A 2.0-mm field of an H&E-stained sentinel lymph node from a breast-cancer patient (whole-slide image), shown at about 2.5×.
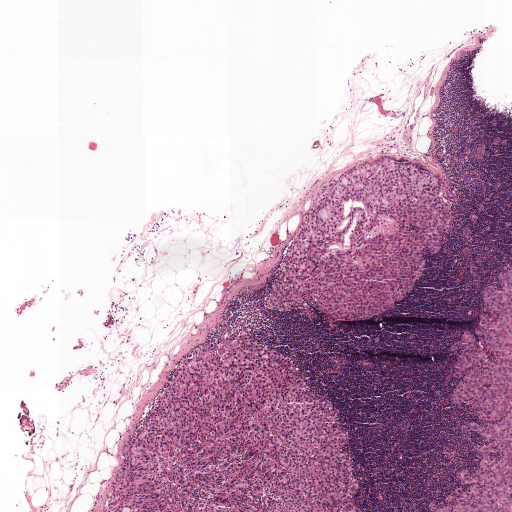
Three metastatic tumour regions, each outlined as a closed clockwise path in crop pixels (x, y), largest first: region 1: (243, 326), (283, 346), (297, 373), (338, 408), (365, 508), (100, 511), (128, 441), (180, 362); region 2: (392, 154), (439, 171), (450, 188), (453, 227), (446, 245), (431, 258), (420, 286), (383, 317), (334, 323), (307, 312), (268, 311), (262, 303), (295, 230), (323, 188), (372, 156); region 3: (511, 264), (511, 511), (426, 511), (430, 502), (450, 495), (464, 468), (475, 468), (471, 446), (488, 441), (454, 429), (480, 420), (454, 407), (449, 398), (447, 356), (472, 325), (482, 295).
About 25% of the image area is annotated as tumour.